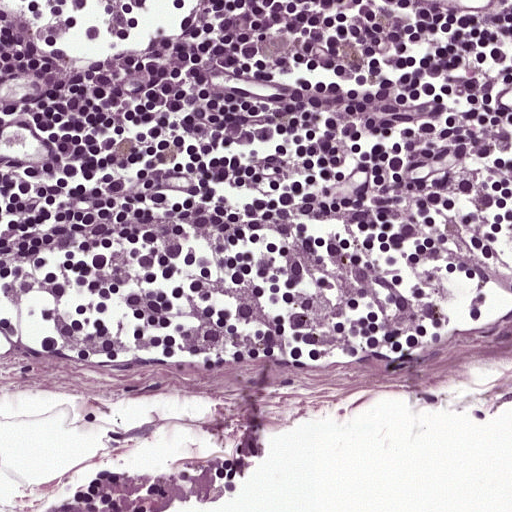
A 0.25-mm field of an H&E-stained sentinel lymph node from a breast-cancer patient (whole-slide image), shown at about 20×.